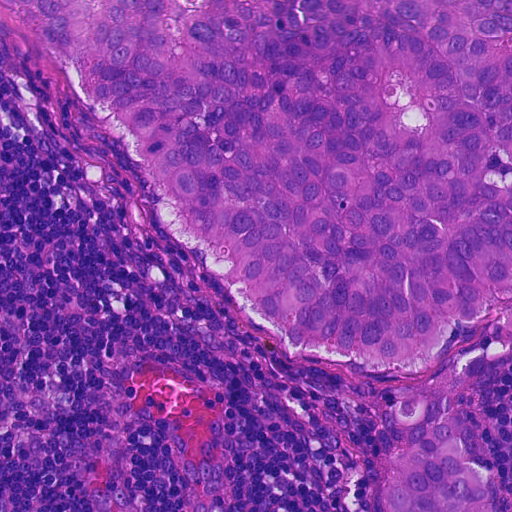
This is a crop of a whole-slide image: an H&E-stained breast-cancer sentinel lymph node section at roughly 20× magnification (the crop spans about 0.23 mm).
Outlines of two tumour regions, largest first (closed clockwise paths, crop pixels): region 1: (0, 0), (511, 0), (511, 34), (501, 42), (511, 45), (511, 284), (475, 324), (456, 320), (440, 360), (423, 372), (316, 362), (278, 344), (176, 240), (134, 162), (4, 18); region 2: (443, 418), (462, 435), (488, 478), (495, 511), (383, 511), (380, 490), (388, 465), (416, 424).
Tumour covers about 55% of the frame.